Image:
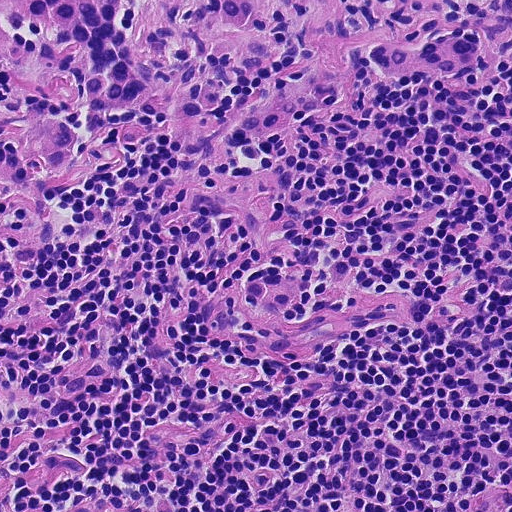
H&E-stained section of a sentinel lymph node (breast cancer), from a whole-slide image, viewed at about 20×: the field is about 0.23 mm across.
Question:
Where is the metastatic tumour in this field?
Answer:
The outlined metastatic tumour's edge, as a closed clockwise path of 20 points: (0, 0), (332, 0), (333, 16), (364, 34), (468, 26), (497, 43), (477, 70), (443, 82), (372, 86), (352, 74), (299, 122), (198, 156), (156, 140), (132, 114), (98, 108), (68, 172), (0, 183), (0, 121), (22, 80), (0, 102).
About 20% of the image area is annotated as tumour.